Lymph node section stained with H&E, from a whole-slide image of a breast-cancer sentinel node. Magnification about 5×, about 0.93 mm across the frame.
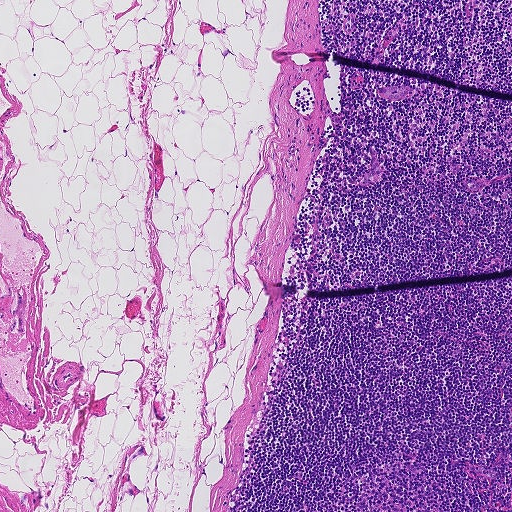
Question: Is any metastatic breast cancer visible in this crop?
Answer: No. No metastatic tumour is outlined in this field.